This is a crop of a whole-slide image: an H&E-stained breast-cancer sentinel lymph node section at roughly 5× magnification (the crop spans about 1 mm).
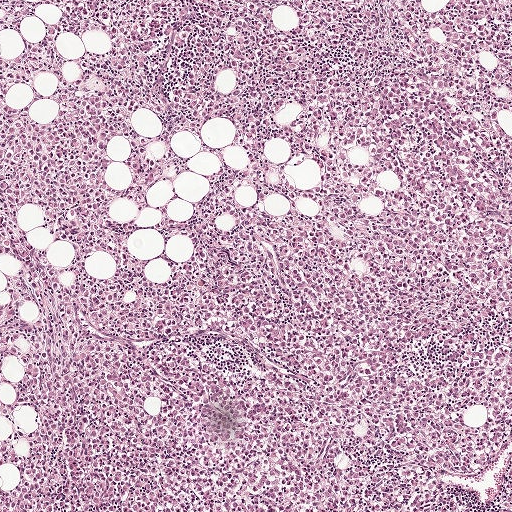
Question: Is there metastatic carcinoma in this field?
Answer: Yes.
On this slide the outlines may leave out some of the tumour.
Outlines of two tumour regions, largest first (closed clockwise paths, crop pixels): region 1: (435, 67), (469, 98), (511, 101), (511, 431), (454, 472), (326, 479), (273, 422), (254, 363), (252, 302), (267, 265), (289, 248), (328, 226), (414, 210), (418, 190), (365, 130), (377, 94); region 2: (0, 75), (6, 105), (32, 121), (101, 90), (111, 121), (104, 182), (112, 192), (109, 206), (125, 230), (124, 242), (81, 256), (66, 240), (48, 240), (47, 228), (39, 224), (40, 209), (23, 202), (16, 216), (37, 248), (36, 257), (20, 264), (0, 254).
The annotated tumour makes up about 35% of the crop.